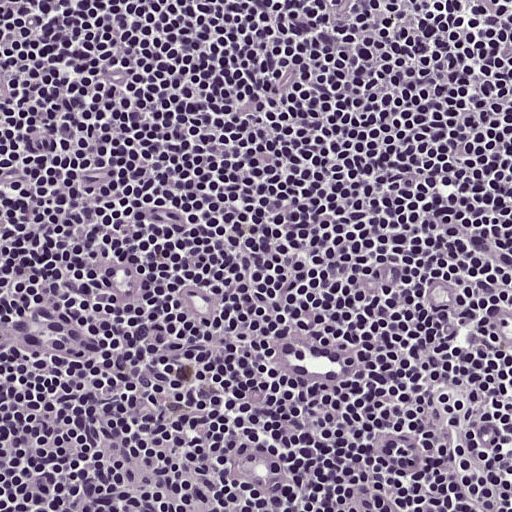
H&E-stained section of a sentinel lymph node (breast cancer), from a whole-slide image, viewed at about 20×: the field is about 0.25 mm across.